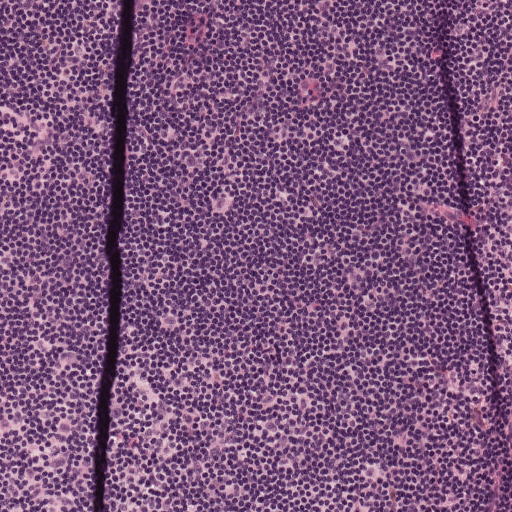
Lymph node section stained with H&E, from a whole-slide image of a breast-cancer sentinel node. Magnification about 10×, about 0.5 mm across the frame.